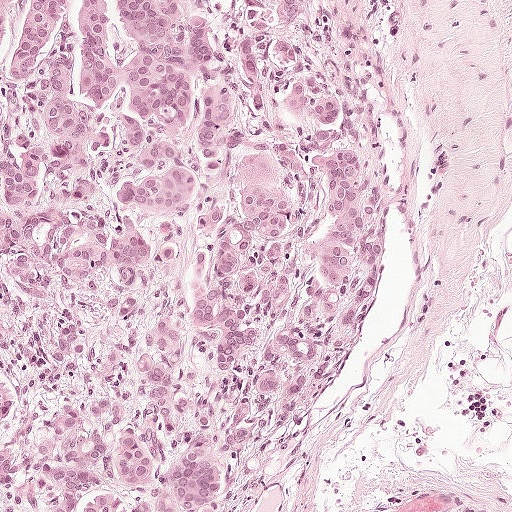
Lymph node section stained with H&E, from a whole-slide image of a breast-cancer sentinel node. Magnification about 10×, about 0.5 mm across the frame.
Tumour region outline (a closed clockwise path, crop pixels): (0, 0), (309, 2), (344, 134), (370, 176), (382, 248), (355, 350), (318, 405), (232, 480), (220, 511), (0, 511).
About 65% of this field is tumour.